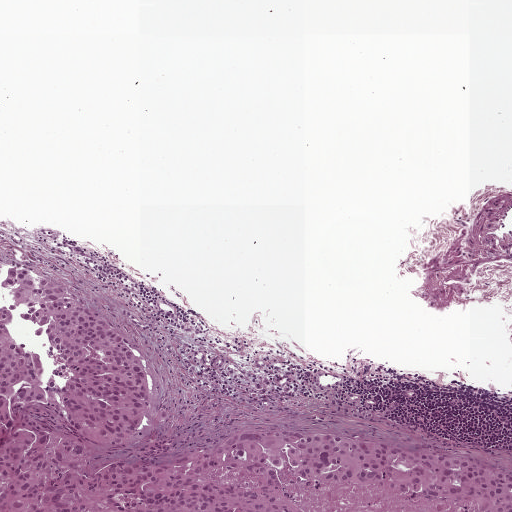
A 1-mm field of an H&E-stained sentinel lymph node from a breast-cancer patient (whole-slide image), shown at about 5×.
Tumour region outline (a closed clockwise path, crop pixels): (0, 245), (98, 306), (151, 365), (165, 400), (142, 452), (234, 433), (372, 432), (509, 470), (511, 511), (0, 511).
About 20% of this field is tumour.